Question: 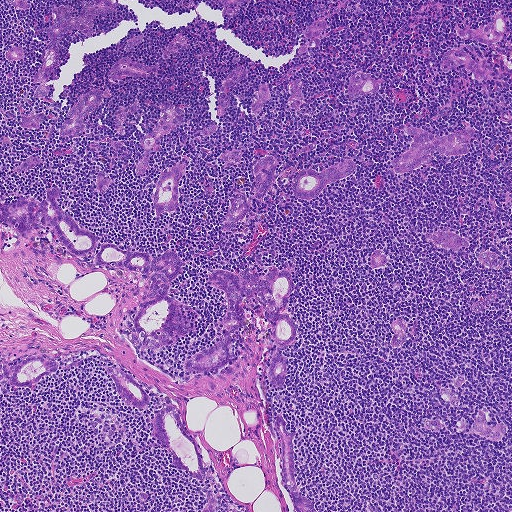
Lymph node section stained with H&E, from a whole-slide image of a breast-cancer sentinel node. Magnification about 5×, about 0.93 mm across the frame.
Estimate the proportion of this field that is metastatic tumour.

Choices:
 (A) none: no tumour is outlined
 (B) about 50% or more
 (C) about 5% or less
 (D) about 25% to 45%
 (E) about 10% to 20%

Answer: (E) about 10% to 20%
Outlines of the eight largest metastatic tumour regions, each a closed clockwise path in crop pixels (x, y), largest first: region 1: (270, 266), (276, 267), (291, 274), (294, 286), (280, 313), (291, 319), (296, 330), (293, 341), (280, 353), (289, 362), (283, 386), (277, 387), (269, 378), (274, 348), (270, 323), (261, 316), (262, 304), (254, 295), (248, 294), (240, 303), (245, 321), (229, 339), (234, 358), (231, 363), (210, 373), (185, 371), (186, 360), (214, 346), (222, 336), (214, 326), (226, 312), (228, 299), (221, 289), (209, 285), (210, 273), (222, 270), (238, 274), (247, 270), (260, 277), (269, 272); region 2: (101, 244), (143, 251), (149, 254), (150, 260), (174, 251), (178, 256), (182, 269), (170, 283), (167, 295), (176, 303), (180, 316), (190, 323), (190, 330), (170, 345), (151, 348), (141, 342), (134, 320), (142, 296), (148, 294), (157, 272), (130, 271), (97, 262), (95, 255); region 3: (47, 186), (53, 186), (60, 188), (57, 201), (62, 212), (81, 229), (92, 232), (95, 237), (93, 249), (95, 254), (92, 250), (83, 255), (70, 253), (53, 227), (48, 229), (36, 224), (21, 234), (0, 221), (0, 203), (11, 202), (22, 195), (33, 201), (40, 201), (46, 199); region 4: (110, 0), (114, 4), (109, 13), (92, 18), (91, 30), (80, 32), (75, 28), (65, 32), (59, 42), (59, 61), (44, 82), (48, 92), (33, 96), (40, 82), (34, 82), (46, 49), (44, 28), (54, 20), (53, 11), (57, 7), (63, 5), (72, 16), (78, 16), (87, 1); region 5: (168, 405), (174, 406), (179, 411), (186, 429), (198, 444), (206, 468), (206, 475), (203, 480), (191, 477), (188, 471), (175, 467), (171, 462), (172, 450), (161, 444), (157, 439), (154, 423), (158, 411), (162, 406); region 6: (410, 125), (438, 136), (472, 130), (473, 135), (469, 139), (467, 146), (469, 153), (463, 156), (448, 155), (435, 151), (429, 155), (430, 162), (404, 173), (395, 173), (390, 161), (409, 151), (413, 145), (413, 138), (407, 134), (404, 128); region 7: (280, 414), (286, 419), (286, 431), (292, 433), (296, 431), (292, 444), (293, 465), (299, 493), (310, 500), (316, 511), (294, 511), (293, 498), (280, 481), (281, 455), (278, 449), (275, 427); region 8: (348, 160), (354, 162), (355, 167), (354, 172), (348, 176), (326, 185), (319, 194), (308, 199), (297, 197), (294, 192), (291, 187), (295, 176), (307, 169), (318, 172).
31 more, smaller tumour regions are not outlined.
About 15% of the field is tumour.